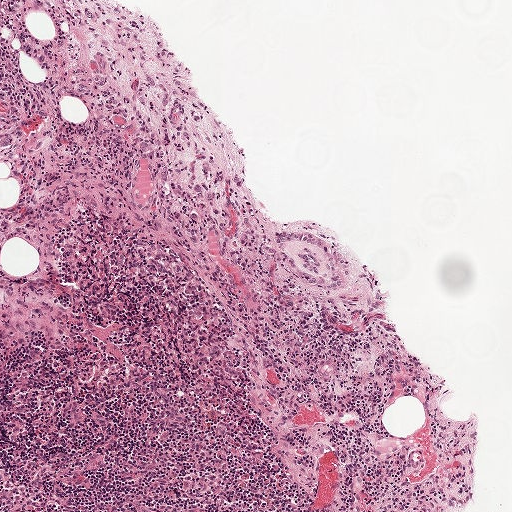
H&E-stained section of a sentinel lymph node (breast cancer), from a whole-slide image, viewed at about 5×: the field is about 1 mm across.
Two metastatic tumour regions, each outlined as a closed clockwise path in crop pixels (x, y), largest first: region 1: (29, 0), (92, 0), (174, 51), (227, 119), (258, 202), (275, 227), (294, 242), (343, 256), (386, 289), (391, 314), (385, 332), (340, 328), (278, 303), (206, 220), (139, 95), (46, 26); region 2: (0, 141), (26, 168), (27, 193), (32, 198), (32, 216), (29, 240), (2, 286), (3, 322), (0, 329).
Tumour covers about 10% of the frame.